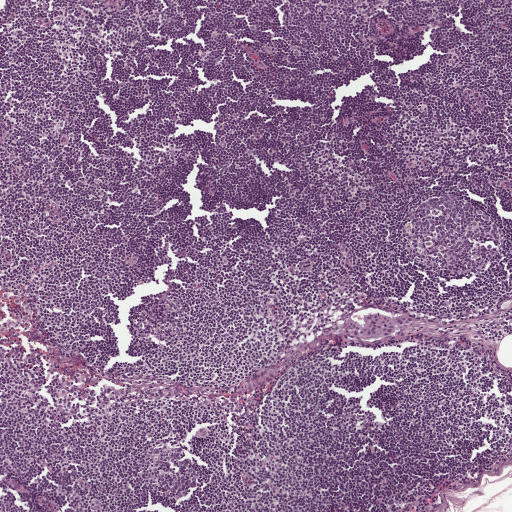
A 1-mm field of an H&E-stained sentinel lymph node from a breast-cancer patient (whole-slide image), shown at about 5×.
Tumour region outline (a closed clockwise path, crop pixels): (378, 312), (393, 316), (404, 314), (414, 320), (410, 325), (402, 327), (394, 335), (387, 336), (366, 339), (338, 333), (339, 331), (349, 319), (352, 317), (362, 324), (363, 316), (366, 314).
Under 5% of this field is tumour.